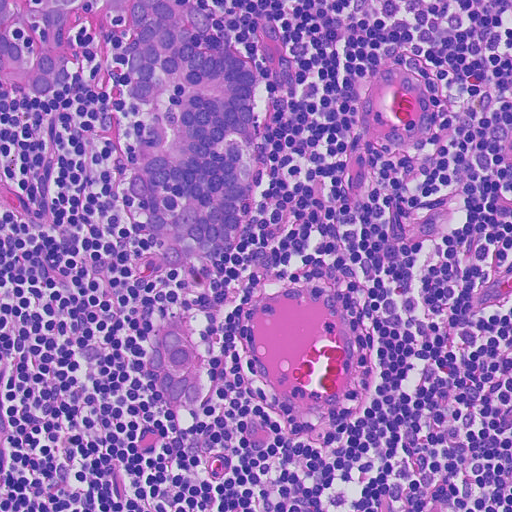
Lymph node section stained with H&E, from a whole-slide image of a breast-cancer sentinel node. Magnification about 20×, about 0.23 mm across the frame.
Three metastatic tumour regions, each outlined as a closed clockwise path in crop pixels (x, y), largest first: region 1: (97, 0), (182, 0), (218, 24), (258, 70), (260, 162), (234, 248), (220, 257), (172, 265), (146, 225), (143, 204), (126, 192), (135, 140), (150, 114), (124, 88), (132, 75), (128, 26), (124, 8); region 2: (0, 0), (88, 0), (76, 7), (67, 45), (75, 74), (66, 86), (37, 97), (0, 77); region 3: (167, 323), (178, 323), (206, 358), (204, 380), (207, 394), (197, 409), (180, 406), (144, 380), (142, 354).
Tumour covers about 15% of the frame.